Question: 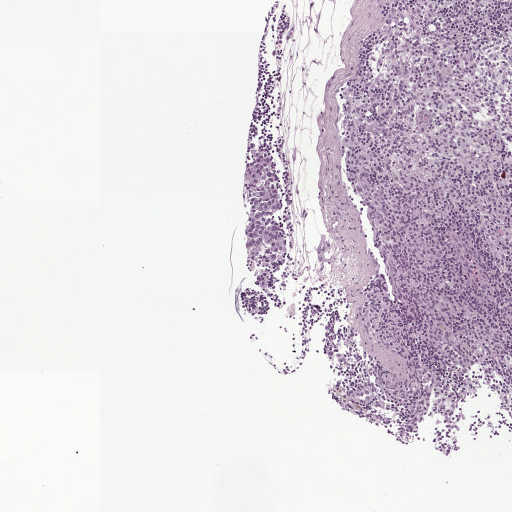
H&E-stained section of a sentinel lymph node (breast cancer), from a whole-slide image, viewed at about 5×: the field is about 1 mm across.
Roughly what share of this field is metastatic tumour?

Choices:
 (A) about 5% or less
 (B) about 25% to 45%
 (C) about 10% to 20%
 (D) about 50% or more
 (E) none: no tumour is outlined

Answer: (A) about 5% or less
Under 5% of the field is tumour.
Tumour region outline (a closed clockwise path, crop pixels): (259, 145), (270, 150), (276, 162), (278, 186), (283, 195), (282, 206), (273, 212), (284, 243), (284, 254), (270, 272), (269, 283), (261, 290), (246, 258), (242, 234), (247, 211), (242, 178), (242, 167), (252, 161), (250, 151).
Question: 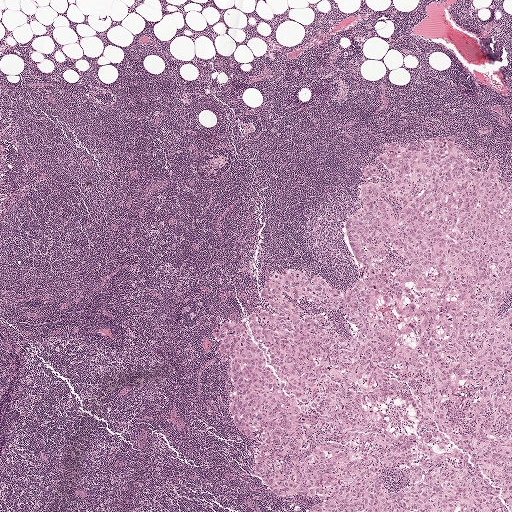
Lymph node section stained with H&E, from a whole-slide image of a breast-cancer sentinel node. Magnification about 2.5×, about 2.0 mm across the frame.
Roughly what share of this field is metastatic tumour?

Choices:
 (A) about 5% or less
 (B) about 50% or more
 (C) about 25% to 45%
 (D) about 10% to 20%
 (E) none: no tumour is outlined

Answer: (C) about 25% to 45%
About 30% of the field is tumour.
One metastatic tumour region; its boundary, reduced to 24 corners and listed clockwise: (389, 142), (449, 143), (485, 172), (496, 158), (511, 185), (499, 315), (511, 309), (511, 511), (304, 511), (318, 500), (280, 498), (249, 474), (262, 431), (232, 427), (217, 328), (266, 313), (260, 288), (276, 271), (342, 290), (367, 274), (344, 227), (361, 169), (389, 179), (377, 158).
Question: 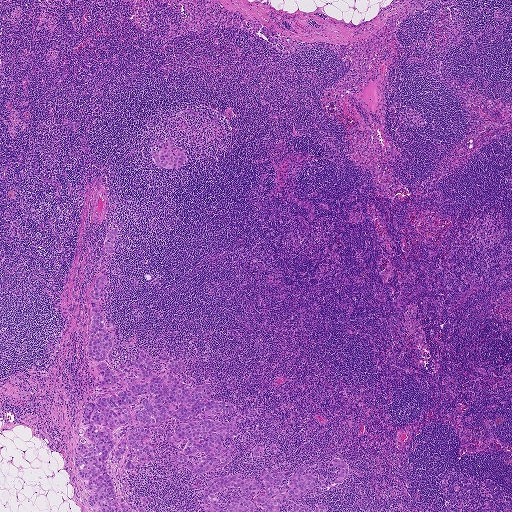
Lymph node section stained with H&E, from a whole-slide image of a breast-cancer sentinel node. Magnification about 2.5×, about 1.9 mm across the frame.
Roughly what share of this field is metastatic tumour?

Choices:
 (A) about 5% or less
 (B) about 25% to 45%
 (C) none: no tumour is outlined
 (D) about 10% to 20%
 (E) about 50% or more

Answer: (D) about 10% to 20%
Six metastatic tumour regions, each outlined as a closed clockwise path in crop pixels (x, y), largest first: region 1: (309, 464), (310, 468), (303, 474), (315, 474), (313, 492), (287, 499), (281, 511), (195, 511), (200, 506), (201, 494), (208, 487), (207, 481), (212, 478), (240, 472), (245, 478), (256, 479), (260, 489), (256, 496), (265, 486), (259, 470), (286, 471), (279, 487), (287, 484), (291, 473); region 2: (161, 142), (173, 142), (186, 154), (186, 160), (184, 165), (178, 168), (166, 169), (154, 163), (152, 151), (159, 150), (157, 147); region 3: (112, 227), (117, 229), (117, 236), (114, 241), (114, 254), (107, 254), (103, 243), (107, 231); region 4: (339, 459), (344, 460), (347, 465), (347, 471), (346, 477), (343, 481), (338, 483), (332, 483), (337, 477), (338, 472), (340, 471), (340, 468), (337, 467), (332, 464), (332, 460); region 5: (322, 504), (326, 508), (326, 511), (314, 511), (308, 510), (308, 511), (288, 511), (296, 506), (302, 505), (308, 506), (312, 510), (317, 506); region 6: (150, 495), (153, 500), (153, 502), (148, 505), (144, 505), (142, 507), (146, 508), (146, 511), (135, 511), (137, 507), (142, 505), (141, 500), (144, 496).
One more annotated tumour region covers about 5% of the frame and lies mostly in its bottom left.
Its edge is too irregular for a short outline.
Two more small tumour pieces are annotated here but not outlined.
About 10% of the field is tumour.
Question: 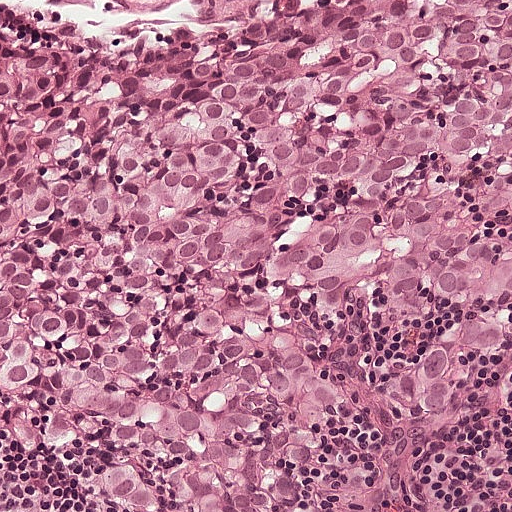
This is a crop of a whole-slide image: an H&E-stained breast-cancer sentinel lymph node section at roughly 20× magnification (the crop spans about 0.25 mm).
Roughly what share of this field is metastatic tumour?

Choices:
 (A) about 50% or more
 (B) about 10% to 20%
 (C) about 5% or less
 (D) about 25% to 45%
 (E) none: no tumour is outlined

Answer: (A) about 50% or more
About 80% of the field is tumour.
Tumour region outline (a closed clockwise path, crop pixels): (341, 0), (511, 0), (511, 197), (486, 218), (511, 246), (511, 307), (466, 364), (448, 414), (398, 416), (375, 387), (440, 308), (387, 325), (336, 302), (294, 314), (321, 403), (296, 488), (303, 511), (122, 511), (1, 457), (0, 5), (110, 41), (180, 41).